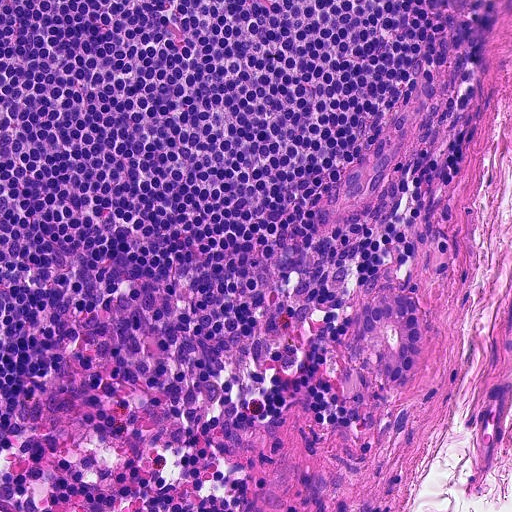
This is a crop of a whole-slide image: an H&E-stained breast-cancer sentinel lymph node section at roughly 20× magnification (the crop spans about 0.23 mm).
Metastatic tumour outline, simplified to 12 points and listed clockwise in crop pixels (x, y): (402, 288), (415, 298), (423, 314), (421, 365), (412, 380), (398, 387), (381, 386), (366, 378), (352, 367), (347, 349), (360, 300), (385, 290).
Under 5% of the image area is annotated as tumour.